Question: 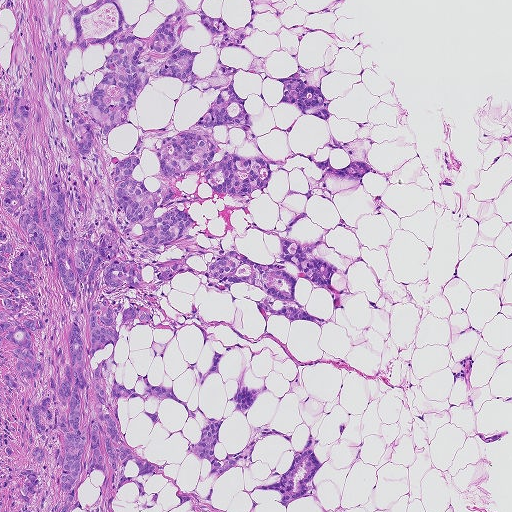
About what magnification does this crop show?

Choices:
 (A) about 2.5×
 (B) about 10×
 (C) about 20×
 (D) about 40×
 (E) about 5×

Answer: (E) about 5×
Lymph node section stained with H&E, from a whole-slide image of a breast-cancer sentinel node. Magnification about 5×, about 0.93 mm across the frame.
One annotated tumour region covers about 40% of the frame and lies mostly in its left half.
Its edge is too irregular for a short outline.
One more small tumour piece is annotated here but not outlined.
Tumour covers about 40% of the frame.